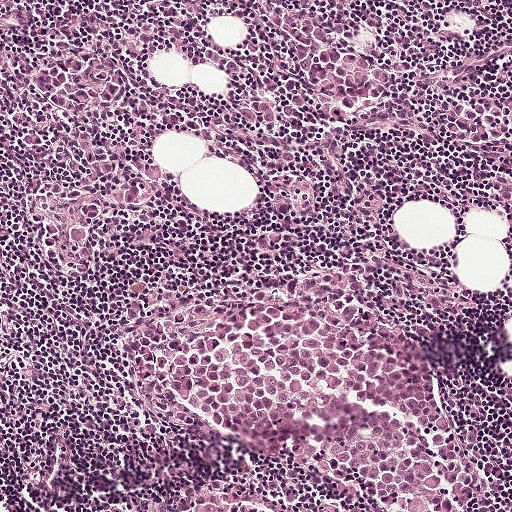
A 0.5-mm field of an H&E-stained sentinel lymph node from a breast-cancer patient (whole-slide image), shown at about 10×.
Metastatic tumour is annotated in this field.
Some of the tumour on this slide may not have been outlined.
The outlined metastatic tumour's edge, as a closed clockwise path of 12 points: (328, 272), (350, 276), (366, 291), (352, 360), (344, 368), (308, 390), (228, 419), (180, 419), (119, 367), (118, 350), (146, 323), (272, 296).
The annotated tumour makes up about 10% of the crop.